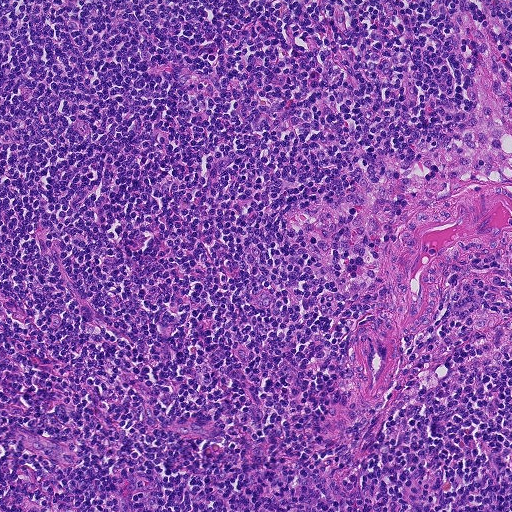
A 0.46-mm field of an H&E-stained sentinel lymph node from a breast-cancer patient (whole-slide image), shown at about 10×.